Image:
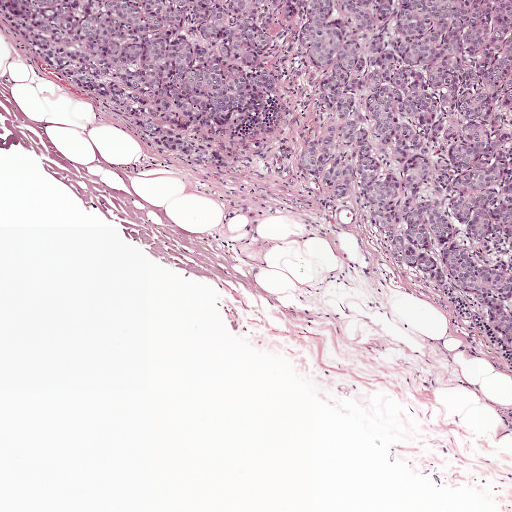
H&E-stained section of a sentinel lymph node (breast cancer), from a whole-slide image, viewed at about 5×: the field is about 1 mm across.
Question:
Where is the metastatic tumour in this field? Give each region's outline as (x, y) pixel points.
Answer:
Metastatic tumour outline, simplified to 14 points and listed clockwise in crop pixels (x, y): (0, 0), (511, 0), (511, 351), (349, 205), (319, 204), (308, 187), (302, 158), (319, 92), (304, 13), (276, 21), (286, 118), (208, 172), (61, 82), (3, 23).
About 35% of the image area is annotated as tumour.